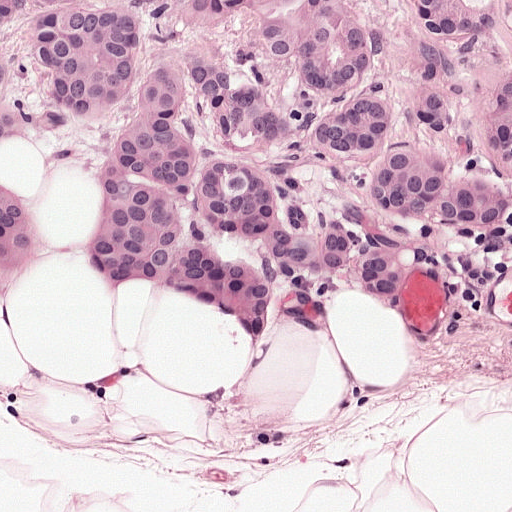
Lymph node section stained with H&E, from a whole-slide image of a breast-cancer sentinel node. Magnification about 20×, about 0.25 mm across the frame.
Outlines of four tumour regions, largest first (closed clockwise paths, crop pixels): region 1: (186, 0), (357, 0), (384, 24), (357, 94), (384, 100), (397, 134), (433, 144), (458, 180), (486, 170), (473, 110), (511, 65), (511, 210), (457, 230), (384, 224), (394, 292), (324, 274), (314, 292), (326, 331), (292, 325), (296, 278), (280, 278), (251, 352), (238, 323), (167, 290), (138, 280), (113, 292), (87, 246), (104, 206), (100, 168), (154, 72), (221, 65), (288, 108), (323, 113), (352, 96), (302, 90), (298, 57), (262, 50), (251, 12), (204, 30), (180, 14); region 2: (0, 0), (118, 0), (104, 6), (138, 21), (138, 60), (120, 94), (87, 115), (50, 102), (33, 68), (28, 30), (60, 10), (44, 6), (4, 26), (2, 102), (12, 117), (0, 134); region 3: (408, 0), (511, 0), (511, 38), (506, 36), (504, 4), (469, 56), (466, 94), (452, 126), (427, 136), (414, 114), (426, 45), (407, 14); region 4: (0, 181), (24, 200), (37, 248), (26, 268), (0, 271).
Tumour covers about 40% of the frame.